Image:
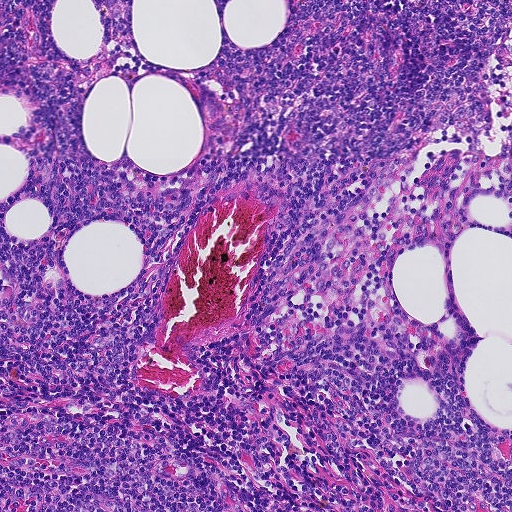
This is a crop of a whole-slide image: an H&E-stained breast-cancer sentinel lymph node section at roughly 10× magnification (the crop spans about 0.46 mm).
Question:
Is any metastatic breast cancer visible in this crop?
Answer:
No: no metastatic tumour is outlined anywhere in this field.